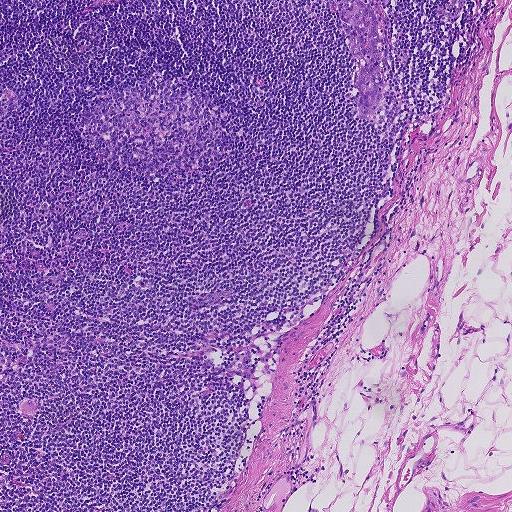
A 0.93-mm field of an H&E-stained sentinel lymph node from a breast-cancer patient (whole-slide image), shown at about 5×.
Boundaries of two metastatic tumour regions, simplified and listed clockwise, largest first: region 1: (326, 0), (378, 0), (388, 23), (389, 48), (387, 74), (381, 110), (372, 118), (356, 116), (356, 110), (350, 98), (358, 63), (345, 42), (341, 18), (334, 7); region 2: (90, 0), (133, 0), (121, 6), (97, 8), (85, 12), (82, 10).
Under 5% of this field is tumour.